Image:
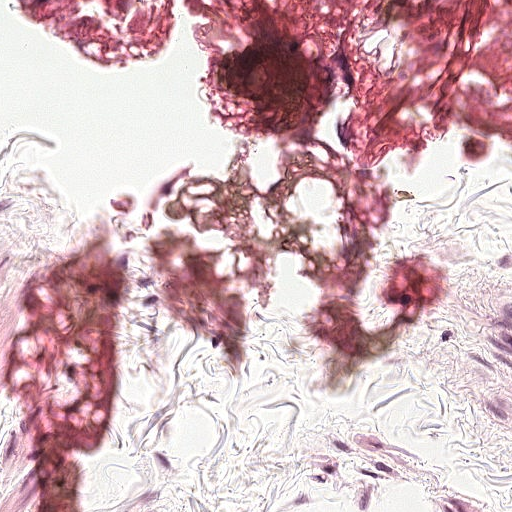
Lymph node section stained with H&E, from a whole-slide image of a breast-cancer sentinel node. Magnification about 20×, about 0.25 mm across the frame.
Question:
Is there metastatic carcinoma in this field?
Answer:
No, this field holds no outlined metastasis.